Image:
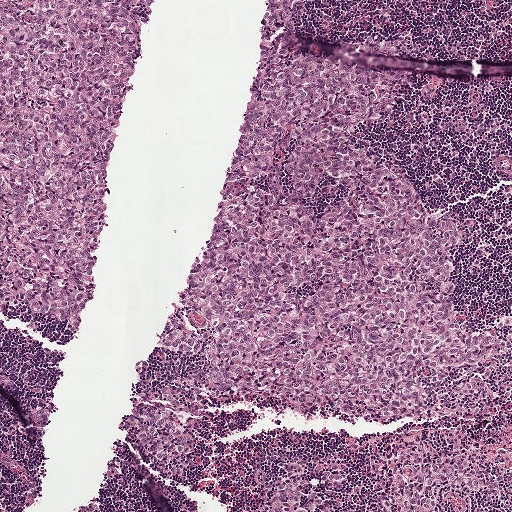
This is a crop of a whole-slide image: an H&E-stained breast-cancer sentinel lymph node section at roughly 5× magnification (the crop spans about 1 mm).
Question:
Does this lymph node field contain metastatic tumour?
Answer:
Yes.
Outlines of two tumour regions, largest first (closed clockwise paths, crop pixels): region 1: (274, 0), (402, 55), (408, 96), (370, 145), (461, 207), (463, 334), (511, 340), (506, 416), (476, 465), (511, 475), (511, 504), (390, 511), (398, 480), (456, 448), (447, 427), (220, 420), (190, 488), (131, 447), (150, 408), (211, 374), (168, 364), (163, 345), (251, 127); region 2: (0, 0), (163, 0), (114, 128), (110, 198), (84, 329), (64, 338), (1, 317).
About 55% of this field is tumour.